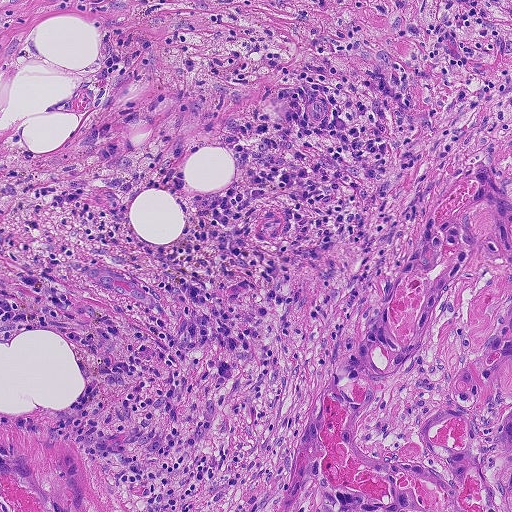
Lymph node section stained with H&E, from a whole-slide image of a breast-cancer sentinel node. Magnification about 10×, about 0.46 mm across the frame.
Question: Which parts of this field are metastatic tumour? Answer with the outline of each region, in pixels.
Answer: Boundaries of two metastatic tumour regions, simplified and listed clockwise, largest first: region 1: (468, 160), (502, 170), (511, 192), (511, 511), (251, 511), (275, 488), (311, 402), (370, 325), (434, 194); region 2: (0, 417), (56, 432), (78, 445), (90, 467), (94, 511), (0, 511).
The annotated tumour makes up about 25% of the crop.